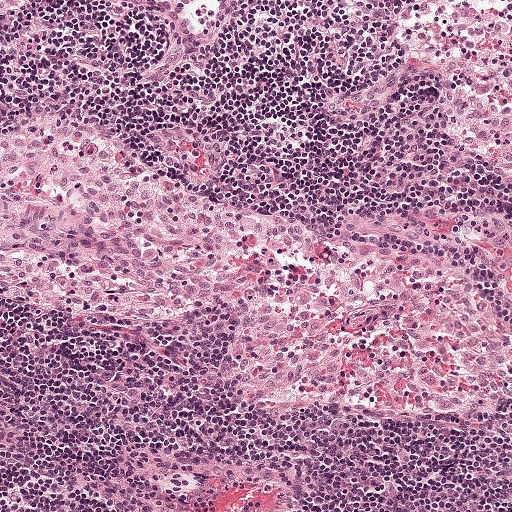
This is a crop of a whole-slide image: an H&E-stained breast-cancer sentinel lymph node section at roughly 10× magnification (the crop spans about 0.5 mm).
Question: Is there metastatic carcinoma in this field?
Answer: No: no metastatic tumour is outlined anywhere in this field.